Image:
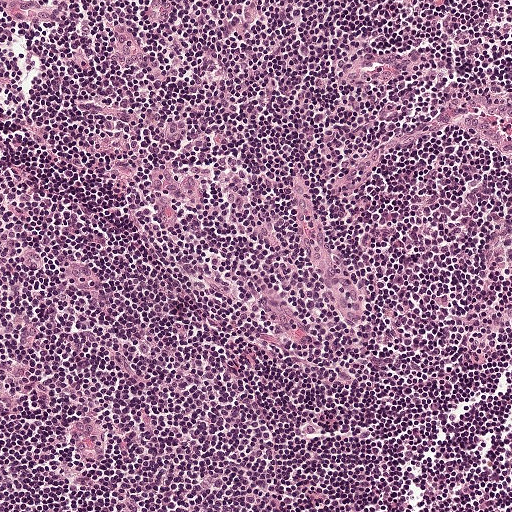
Lymph node section stained with H&E, from a whole-slide image of a breast-cancer sentinel node. Magnification about 10×, about 0.5 mm across the frame.
Question:
Is any metastatic breast cancer visible in this crop?
Answer:
No: no metastatic tumour is outlined anywhere in this field.